Question: 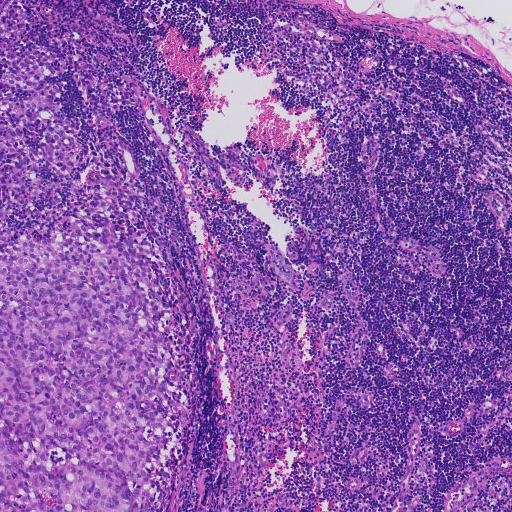
At roughly what magnification is this field shown?

Choices:
 (A) about 20×
 (B) about 5×
 (C) about 10×
 (D) about 40×
 (E) about 2.5×

Answer: (B) about 5×
This is a crop of a whole-slide image: an H&E-stained breast-cancer sentinel lymph node section at roughly 5× magnification (the crop spans about 0.93 mm).
Outlines of two tumour regions, largest first (closed clockwise paths, crop pixels): region 1: (106, 177), (145, 203), (192, 341), (187, 459), (170, 501), (151, 511), (0, 511), (0, 225), (46, 238); region 2: (0, 0), (19, 0), (18, 9), (6, 16), (10, 23), (30, 27), (22, 51), (33, 42), (63, 56), (62, 74), (46, 80), (64, 80), (55, 100), (79, 124), (76, 136), (89, 148), (90, 160), (77, 182), (58, 175), (42, 159), (48, 188), (32, 211), (0, 188).
About 25% of this field is tumour.